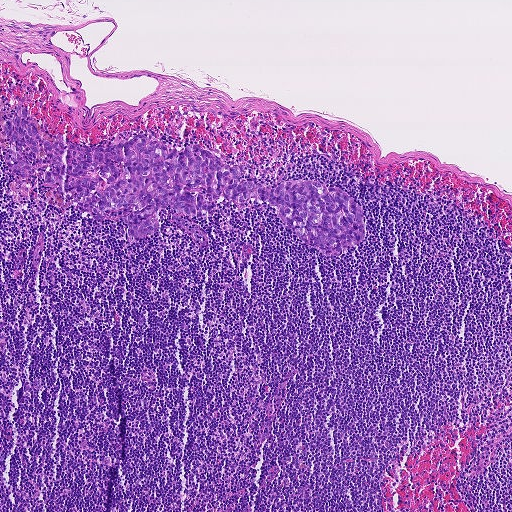
Lymph node section stained with H&E, from a whole-slide image of a breast-cancer sentinel node. Magnification about 5×, about 0.93 mm across the frame.
The outlined metastatic tumour's edge, as a closed clockwise path of 34 points: (19, 104), (37, 132), (90, 147), (130, 130), (175, 147), (198, 144), (223, 163), (240, 167), (240, 181), (272, 187), (315, 181), (345, 192), (359, 204), (364, 238), (340, 257), (325, 256), (286, 228), (275, 206), (252, 198), (236, 204), (225, 196), (201, 218), (158, 205), (148, 216), (156, 220), (155, 232), (134, 238), (125, 224), (130, 206), (94, 214), (56, 192), (41, 172), (12, 174), (0, 138).
Tumour covers about 10% of the frame.